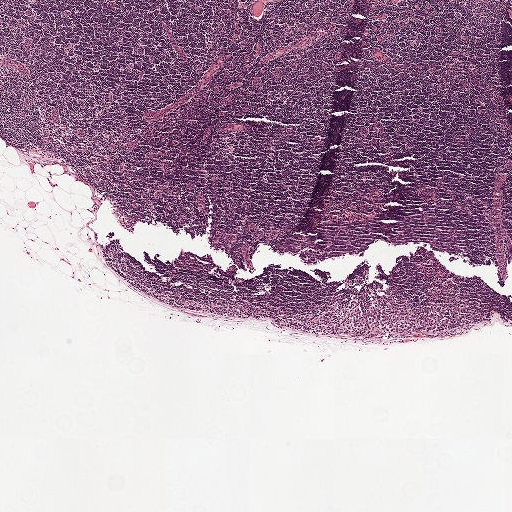
Lymph node section stained with H&E, from a whole-slide image of a breast-cancer sentinel node. Magnification about 2.5×, about 2.0 mm across the frame.
Tumour region outline (a closed clockwise path, crop pixels): (360, 297), (374, 305), (397, 301), (417, 308), (431, 329), (430, 335), (415, 340), (332, 337), (303, 330), (292, 321), (292, 314), (335, 299).
Tumour covers under 5% of the frame.